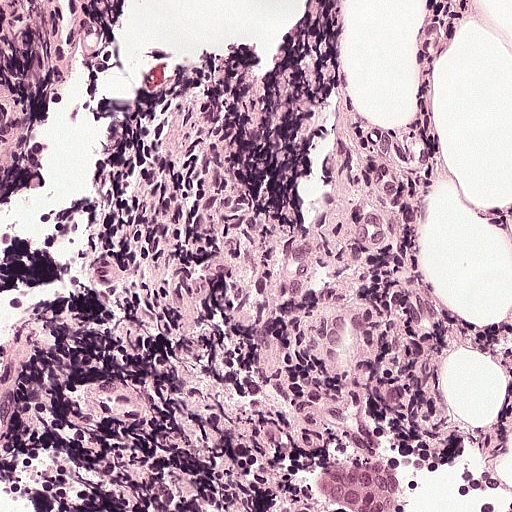
Lymph node section stained with H&E, from a whole-slide image of a breast-cancer sentinel node. Magnification about 20×, about 0.25 mm across the frame.